Question: 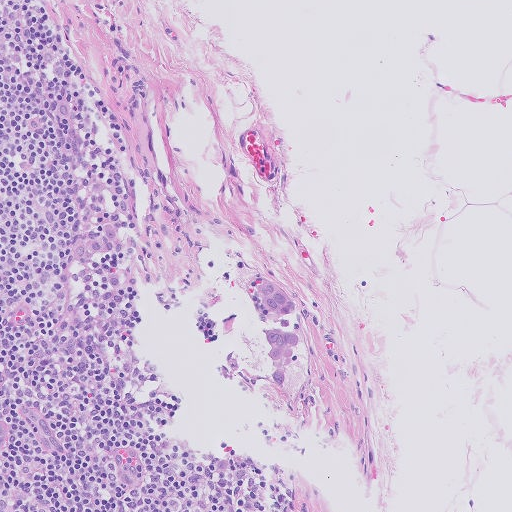
Which magnification is this H&E lymph node field most likely shown at?

Choices:
 (A) about 20×
 (B) about 5×
 (C) about 2.5×
 (D) about 40×
 (E) about 10×

Answer: (E) about 10×
Lymph node section stained with H&E, from a whole-slide image of a breast-cancer sentinel node. Magnification about 10×, about 0.51 mm across the frame.
Two metastatic tumour regions, each outlined as a closed clockwise path in crop pixels (x, y), largest first: region 1: (267, 330), (294, 332), (299, 335), (298, 342), (293, 347), (290, 361), (286, 366), (286, 380), (284, 386), (277, 384), (273, 377), (271, 363), (268, 357), (268, 343), (264, 337); region 2: (262, 277), (268, 280), (286, 295), (296, 309), (289, 318), (289, 326), (282, 328), (278, 318), (270, 317), (256, 293), (253, 287), (254, 280).
The annotated tumour makes up under 5% of the crop.